Image:
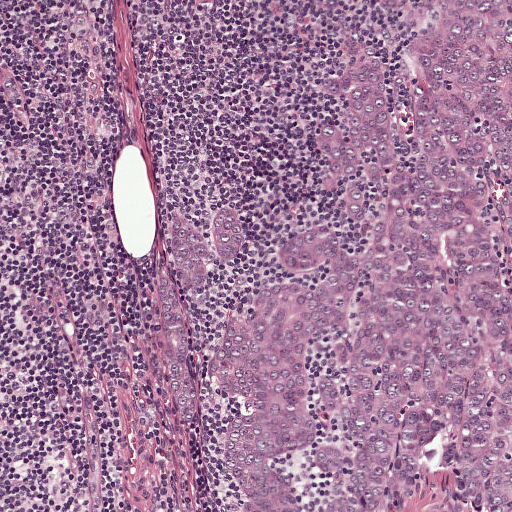
H&E-stained section of a sentinel lymph node (breast cancer), from a whole-slide image, viewed at about 10×: the field is about 0.5 mm across.
Question:
Outline the metastatic carcinoma in this image, as closed paths of (x, y) pixel coordinates.
Answer:
One metastatic tumour region; its boundary, reduced to 17 corners and listed clockwise: (351, 0), (511, 0), (511, 511), (471, 511), (438, 478), (418, 482), (407, 511), (228, 511), (178, 418), (154, 306), (170, 224), (190, 204), (218, 197), (294, 236), (315, 217), (330, 192), (310, 138).
Tumour covers about 55% of the frame.